Lymph node section stained with H&E, from a whole-slide image of a breast-cancer sentinel node. Magnification about 20×, about 0.25 mm across the frame.
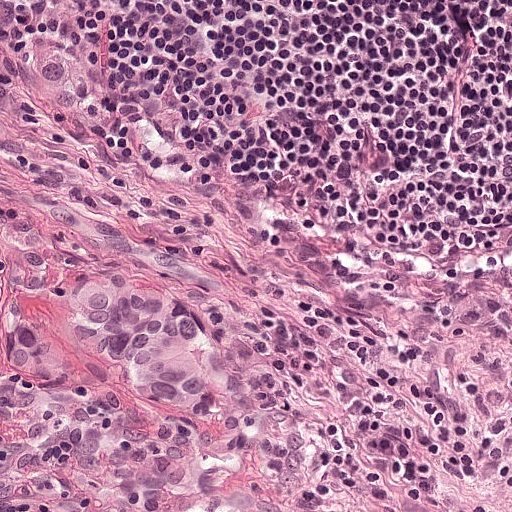
Boundaries of two metastatic tumour regions, simplified and listed clockwise, largest first: region 1: (136, 258), (218, 313), (236, 346), (232, 427), (200, 434), (146, 406), (126, 390), (96, 349), (72, 335), (60, 291), (71, 282); region 2: (150, 504), (170, 504), (172, 505), (177, 505), (180, 508), (184, 508), (184, 510), (188, 510), (190, 511), (130, 511), (140, 508), (146, 508), (146, 506), (148, 506).
The annotated tumour makes up about 5% of the crop.